This is a crop of a whole-slide image: an H&E-stained breast-cancer sentinel lymph node section at roughly 5× magnification (the crop spans about 0.93 mm).
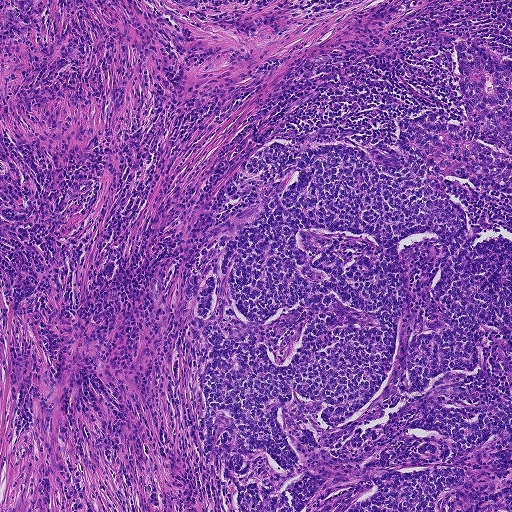
Outlines of two tumour regions, largest first (closed clockwise paths, crop pixels): region 1: (328, 139), (450, 197), (471, 229), (511, 237), (511, 348), (484, 327), (482, 364), (449, 377), (439, 401), (511, 404), (511, 471), (497, 485), (511, 487), (511, 511), (241, 511), (202, 457), (194, 294), (288, 168), (252, 177), (245, 161), (276, 140), (298, 148); region 2: (459, 36), (471, 38), (511, 61), (511, 197), (448, 179), (400, 144), (407, 120), (419, 115), (456, 122), (467, 116), (457, 93), (450, 56), (450, 44).
Tumour covers about 40% of the frame.